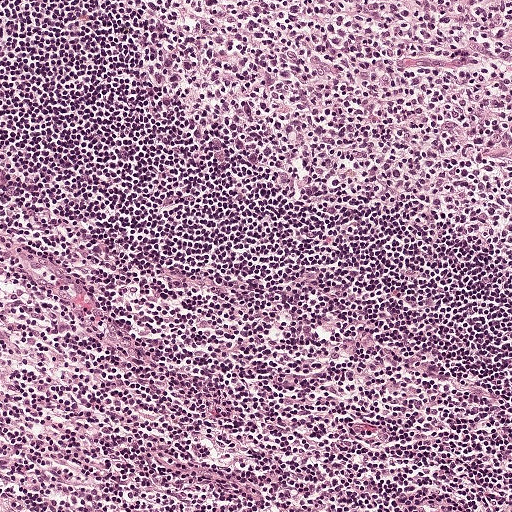
This is a crop of a whole-slide image: an H&E-stained breast-cancer sentinel lymph node section at roughly 10× magnification (the crop spans about 0.5 mm).